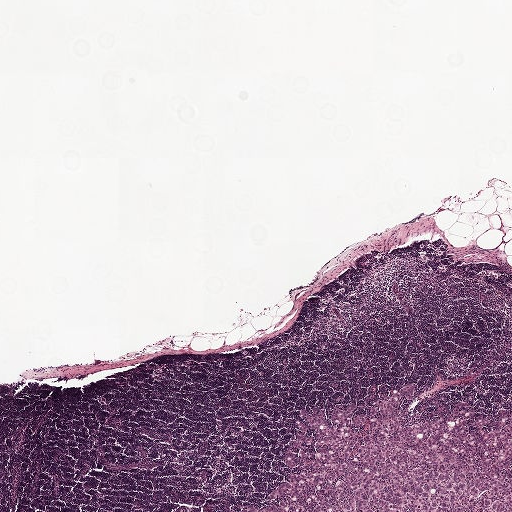
A 2.0-mm field of an H&E-stained sentinel lymph node from a breast-cancer patient (whole-slide image), shown at about 2.5×.
Metastatic tumour outline, simplified to 20 points and listed clockwise in crop pixels (x, y): (409, 382), (419, 387), (411, 404), (416, 413), (431, 408), (432, 398), (446, 409), (461, 399), (495, 417), (508, 411), (511, 511), (231, 511), (265, 500), (285, 480), (284, 459), (299, 437), (298, 420), (312, 408), (354, 404), (367, 409).
The annotated tumour makes up about 10% of the crop.